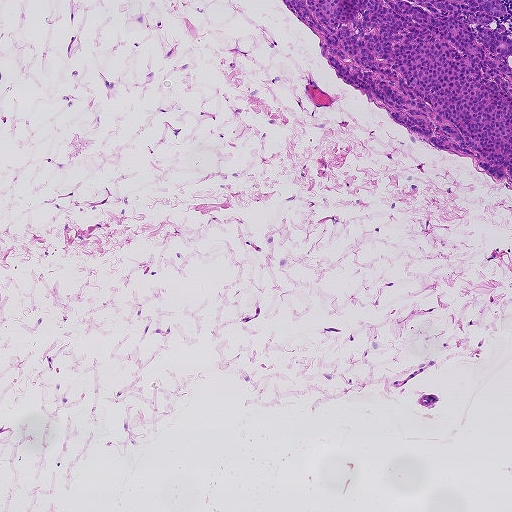
H&E-stained section of a sentinel lymph node (breast cancer), from a whole-slide image, viewed at about 5×: the field is about 0.93 mm across.
Tumour region outline (a closed clockwise path, crop pixels): (281, 0), (502, 0), (504, 18), (494, 18), (511, 38), (507, 57), (511, 187), (506, 177), (496, 184), (467, 156), (410, 136), (342, 82), (314, 32).
The annotated tumour makes up about 10% of the crop.